Image:
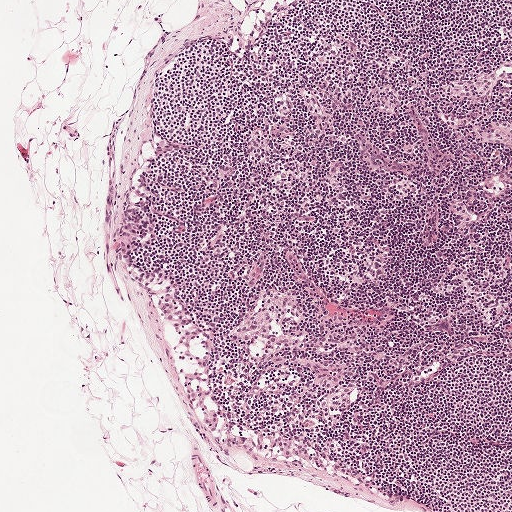
This is a crop of a whole-slide image: an H&E-stained breast-cancer sentinel lymph node section at roughly 5× magnification (the crop spans about 1 mm).
Question:
Does this lymph node field contain metastatic tumour?
Answer:
No, this field holds no outlined metastasis.